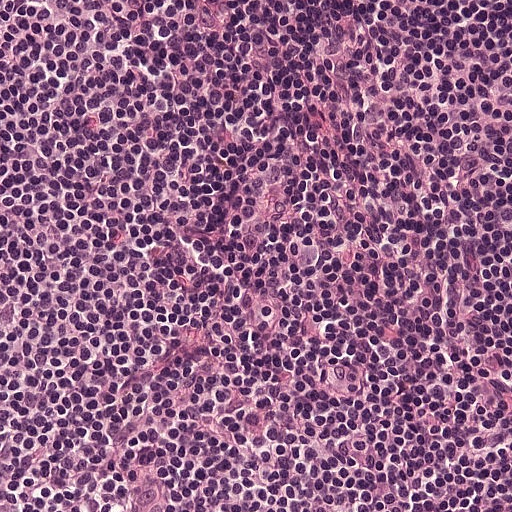
H&E-stained section of a sentinel lymph node (breast cancer), from a whole-slide image, viewed at about 20×: the field is about 0.25 mm across.
Question: Is any metastatic breast cancer visible in this crop?
Answer: No. No metastatic tumour is outlined in this field.